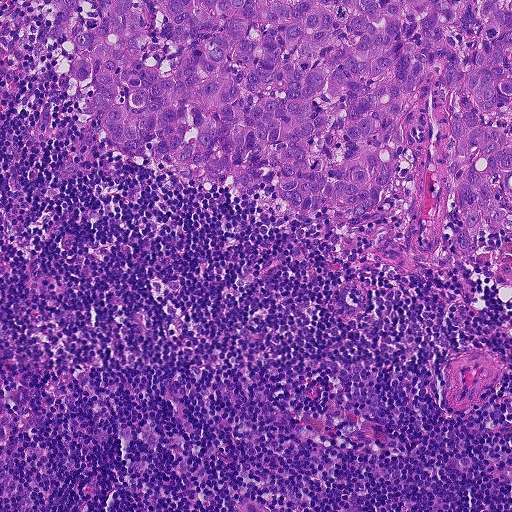
H&E-stained section of a sentinel lymph node (breast cancer), from a whole-slide image, viewed at about 10×: the field is about 0.46 mm across.
Tumour region outline (a closed clockwise path, crop pixels): (51, 0), (511, 0), (511, 218), (464, 238), (451, 174), (432, 255), (419, 262), (408, 237), (413, 151), (401, 144), (375, 208), (352, 222), (284, 205), (264, 184), (195, 181), (152, 150), (126, 152), (92, 112), (91, 72), (81, 82), (69, 74), (74, 30).
About 30% of this field is tumour.